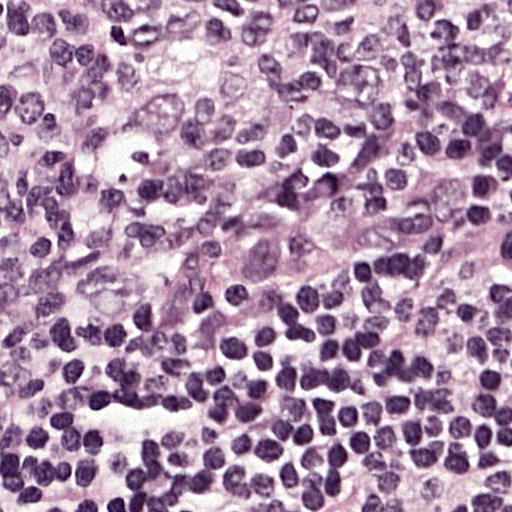
This is a crop of a whole-slide image: an H&E-stained breast-cancer sentinel lymph node section at roughly 40× magnification (the crop spans about 0.12 mm).
Tumour region outline (a closed clockwise path, crop pixels): (469, 169), (478, 211), (417, 247), (322, 276), (244, 287), (219, 261), (241, 234), (299, 229), (375, 214), (425, 172).
About 5% of this field is tumour.